Lymph node section stained with H&E, from a whole-slide image of a breast-cancer sentinel node. Magnification about 20×, about 0.25 mm across the frame.
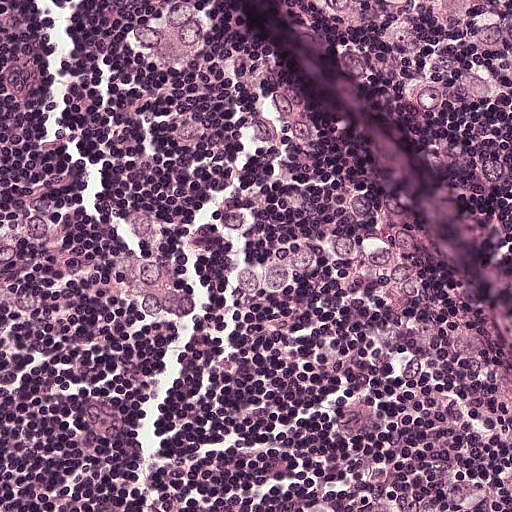
This field holds annotated metastatic tumour.
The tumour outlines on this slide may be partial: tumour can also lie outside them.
Boundaries of two metastatic tumour regions, simplified and listed clockwise, largest first: region 1: (244, 126), (246, 158), (289, 186), (400, 309), (511, 380), (511, 511), (0, 511), (0, 190), (92, 181), (195, 135); region 2: (511, 0), (511, 209), (472, 141), (374, 61), (349, 36), (332, 4).
About 65% of the image area is annotated as tumour.